A 2.0-mm field of an H&E-stained sentinel lymph node from a breast-cancer patient (whole-slide image), shown at about 2.5×.
Question: 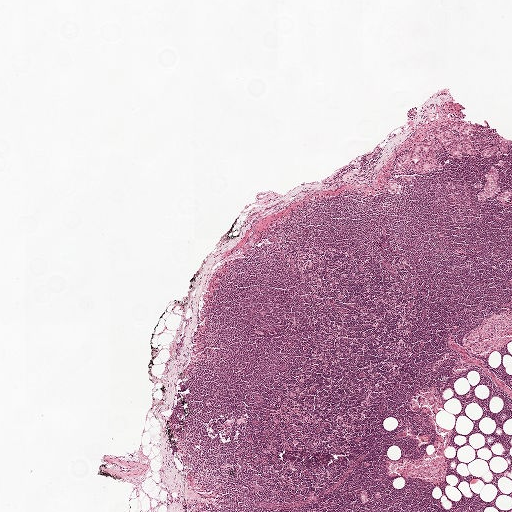
What fraction of the image area is metastatic tumour?

Choices:
 (A) about 10% to 20%
 (B) about 25% to 45%
 (C) about 5% or less
 (D) about 50% or more
 (E) none: no tumour is outlined

Answer: (C) about 5% or less
Outlines of five tumour regions, largest first (closed clockwise paths, crop pixels): region 1: (459, 121), (475, 126), (475, 131), (473, 136), (470, 136), (474, 150), (475, 151), (475, 156), (462, 154), (462, 156), (459, 158), (452, 156), (444, 146), (444, 141), (436, 138), (435, 140), (443, 149), (434, 150), (437, 163), (441, 165), (442, 169), (420, 173), (411, 167), (410, 165), (406, 170), (399, 173), (393, 171), (398, 156), (406, 153), (408, 150), (416, 145), (426, 142), (430, 128), (439, 124), (445, 125), (458, 137), (459, 133), (449, 126), (449, 122); region 2: (493, 166), (497, 169), (499, 177), (497, 183), (500, 191), (493, 197), (479, 199), (477, 197), (477, 195), (485, 187), (486, 182), (485, 174); region 3: (502, 139), (511, 140), (511, 146), (507, 147), (508, 153), (507, 154), (504, 154), (497, 151), (492, 153), (490, 157), (488, 157), (484, 157), (481, 155), (483, 151), (487, 148), (494, 146), (500, 146), (499, 144), (501, 143); region 4: (390, 178), (392, 178), (397, 181), (401, 186), (399, 194), (396, 194), (390, 192), (388, 189), (387, 187); region 5: (507, 189), (511, 190), (511, 196), (511, 197), (509, 196), (510, 201), (509, 202), (507, 203), (502, 202), (500, 199), (498, 198), (498, 197), (498, 195), (502, 193), (503, 190).
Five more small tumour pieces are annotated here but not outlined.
Under 5% of the field is tumour.